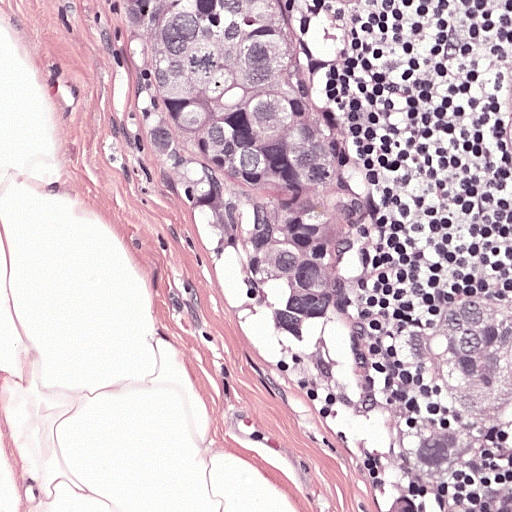
H&E-stained section of a sentinel lymph node (breast cancer), from a whole-slide image, viewed at about 20×: the field is about 0.25 mm across.
Outlines of four tumour regions, largest first (closed clockwise paths, crop pixels): region 1: (104, 0), (294, 0), (304, 68), (372, 204), (348, 324), (292, 333), (250, 313), (142, 178), (132, 97), (118, 78); region 2: (454, 288), (511, 290), (511, 467), (462, 480), (448, 511), (381, 511), (394, 454), (437, 420), (413, 370), (415, 332), (432, 303); region 3: (511, 43), (511, 166), (510, 162), (506, 137), (500, 114), (500, 88), (506, 62); region 4: (302, 0), (380, 0), (369, 9), (343, 14).
The annotated tumour makes up about 30% of the crop.